Image:
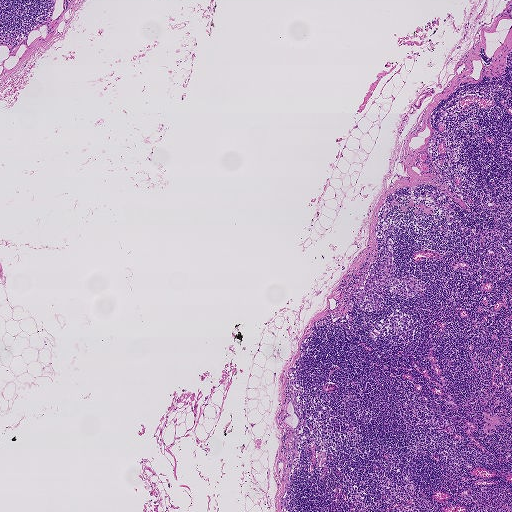
A 1.9-mm field of an H&E-stained sentinel lymph node from a breast-cancer patient (whole-slide image), shown at about 2.5×.
Question:
Which parts of this field are metastatic tumour? Answer with the outline of each region, in pixels.
Answer:
Tumour region outline (a closed clockwise path, crop pixels): (389, 237), (393, 243), (392, 249), (396, 268), (394, 276), (398, 279), (405, 274), (412, 274), (425, 281), (426, 288), (421, 291), (420, 294), (417, 292), (408, 299), (396, 293), (395, 298), (390, 298), (391, 293), (387, 291), (384, 294), (386, 300), (379, 311), (374, 310), (361, 310), (357, 305), (357, 296), (364, 291), (365, 280), (369, 274), (367, 271), (370, 271), (373, 266), (377, 271), (379, 270), (380, 260), (386, 262), (386, 260), (382, 258).
Under 5% of this field is tumour.